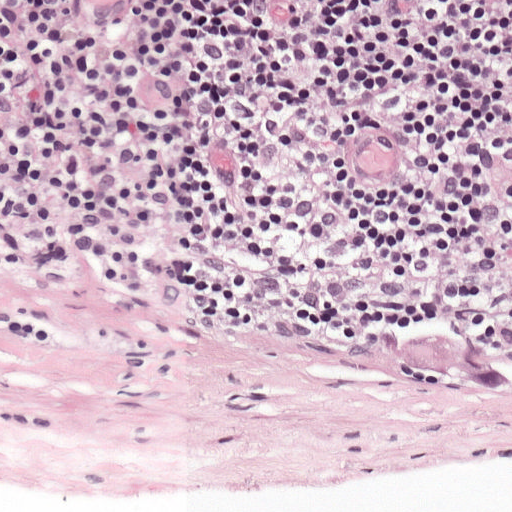
A 0.25-mm field of an H&E-stained sentinel lymph node from a breast-cancer patient (whole-slide image), shown at about 20×.
One metastatic tumour region; its boundary, reduced to 12 corners and listed clockwise: (380, 328), (396, 330), (400, 345), (418, 336), (442, 334), (468, 340), (490, 352), (508, 374), (506, 389), (472, 386), (404, 364), (377, 350).
The annotated tumour makes up under 5% of the crop.